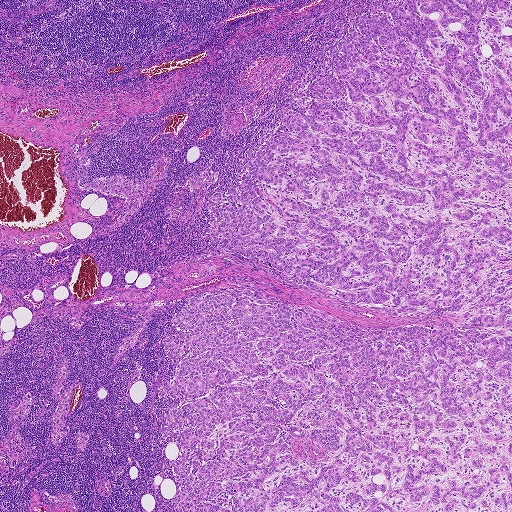
This is a crop of a whole-slide image: an H&E-stained breast-cancer sentinel lymph node section at roughly 2.5× magnification (the crop spans about 1.9 mm).
Tumour region outline (a closed clockwise path, crop pixels): (382, 0), (511, 0), (511, 511), (175, 511), (191, 424), (160, 434), (162, 340), (185, 342), (170, 319), (196, 294), (433, 324), (224, 252), (208, 202), (276, 110), (336, 77), (326, 51), (359, 16), (393, 25).
About 55% of this field is tumour.